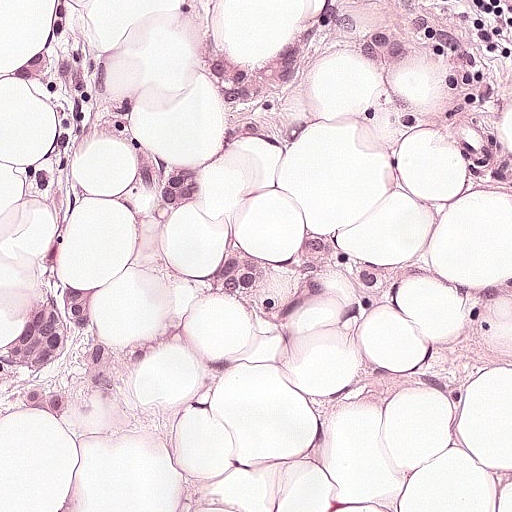
H&E-stained section of a sentinel lymph node (breast cancer), from a whole-slide image, viewed at about 20×: the field is about 0.25 mm across.
Five metastatic tumour regions, each outlined as a closed clockwise path in crop pixels (x, y), largest first: region 1: (183, 0), (214, 0), (216, 46), (225, 57), (286, 54), (321, 16), (322, 0), (511, 0), (511, 197), (467, 196), (445, 157), (383, 135), (375, 106), (394, 81), (372, 50), (310, 81), (295, 135), (279, 153), (258, 157), (232, 148); region 2: (59, 0), (141, 142), (192, 169), (253, 245), (288, 250), (319, 216), (388, 253), (403, 286), (372, 315), (307, 307), (274, 329), (216, 318), (194, 281), (218, 216), (154, 212), (115, 149), (87, 156), (74, 204), (46, 227), (18, 186), (30, 99), (3, 86); region 3: (510, 268), (511, 393), (475, 396), (437, 417), (416, 390), (396, 381), (422, 350), (462, 320), (467, 314), (467, 296), (476, 285), (490, 274); region 4: (48, 233), (52, 233), (73, 269), (108, 283), (108, 311), (93, 330), (42, 355), (12, 394), (1, 401), (0, 332), (10, 325), (22, 306), (42, 262); region 5: (504, 461), (511, 461), (511, 510), (495, 504), (488, 504), (477, 497), (477, 486), (482, 479), (504, 463).
About 35% of the image area is annotated as tumour.